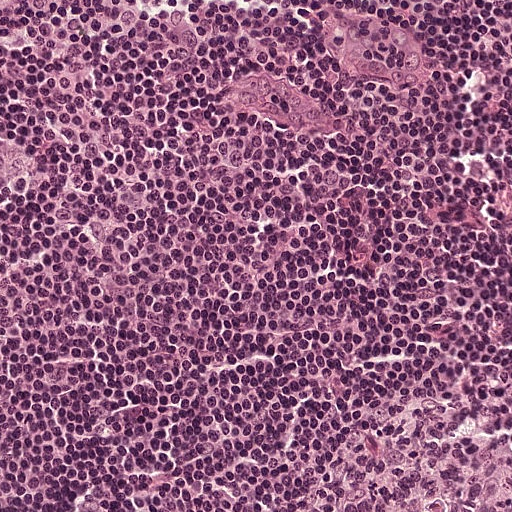
A 0.25-mm field of an H&E-stained sentinel lymph node from a breast-cancer patient (whole-slide image), shown at about 20×.